Question: 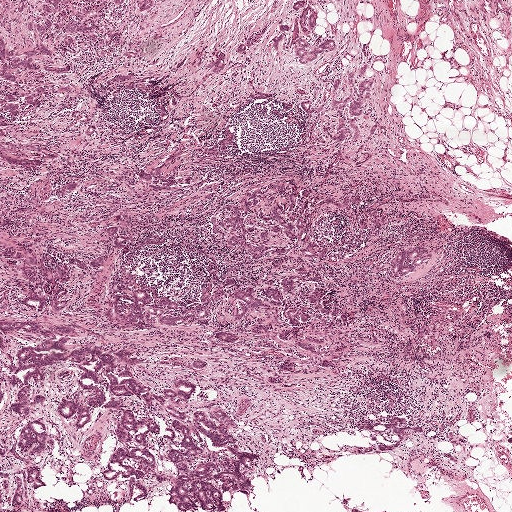
This is a crop of a whole-slide image: an H&E-stained breast-cancer sentinel lymph node section at roughly 2.5× magnification (the crop spans about 2.0 mm).
What fraction of the image area is metastatic tumour?

Choices:
 (A) about 25% to 45%
 (B) about 50% or more
 (C) none: no tumour is outlined
 (D) about 10% to 20%
 (E) about 5% or less

Answer: (D) about 10% to 20%
Outlines of the eight largest metastatic tumour regions, each a closed clockwise path in crop pixels (x, y), largest first: region 1: (41, 0), (160, 0), (149, 19), (128, 32), (123, 42), (90, 49), (82, 67), (62, 86), (59, 98), (10, 129), (9, 136), (51, 150), (60, 155), (61, 162), (54, 169), (27, 172), (0, 162), (0, 36), (14, 52), (26, 53); region 2: (214, 407), (236, 421), (230, 434), (243, 451), (261, 456), (251, 464), (254, 473), (244, 472), (252, 491), (229, 493), (221, 487), (221, 480), (206, 480), (220, 490), (224, 511), (178, 511), (167, 503), (176, 474), (168, 454), (181, 448), (163, 435), (176, 420), (166, 414), (171, 409), (188, 414), (187, 423), (179, 422), (191, 428), (204, 450), (190, 470), (214, 463), (226, 473), (223, 459), (237, 460), (228, 449), (214, 448), (194, 424), (193, 414), (201, 411), (219, 427); region 3: (79, 345), (115, 351), (132, 348), (143, 361), (138, 366), (128, 369), (129, 371), (153, 394), (173, 378), (192, 379), (196, 382), (196, 389), (188, 402), (176, 398), (167, 399), (166, 404), (153, 402), (151, 411), (138, 404), (131, 395), (110, 395), (102, 386), (105, 402), (101, 407), (94, 408), (91, 424), (81, 428), (72, 427), (59, 416), (57, 404), (63, 397), (84, 406), (93, 396), (79, 386), (81, 371), (68, 361), (70, 352); region 4: (211, 265), (221, 279), (230, 266), (237, 284), (226, 289), (202, 323), (174, 330), (149, 321), (140, 333), (127, 335), (115, 331), (105, 320), (110, 276), (119, 270), (127, 270), (138, 285), (184, 307), (200, 300), (207, 267); region 5: (27, 318), (46, 327), (68, 326), (73, 333), (73, 341), (65, 347), (63, 361), (41, 370), (37, 384), (27, 382), (29, 394), (41, 394), (44, 400), (23, 417), (7, 407), (14, 393), (8, 383), (15, 370), (13, 354), (16, 349), (45, 340), (0, 331), (0, 320); region 6: (111, 399), (124, 402), (140, 418), (157, 420), (162, 431), (158, 436), (151, 435), (146, 446), (165, 482), (156, 483), (146, 474), (139, 480), (149, 494), (136, 503), (128, 499), (128, 479), (118, 475), (109, 483), (99, 475), (111, 452), (122, 447), (115, 439), (120, 414), (103, 406); region 7: (11, 243), (32, 256), (46, 252), (63, 256), (75, 256), (87, 259), (99, 255), (101, 257), (101, 266), (94, 268), (87, 267), (81, 269), (66, 262), (68, 278), (62, 284), (66, 291), (55, 297), (59, 300), (66, 298), (63, 308), (59, 311), (49, 309), (50, 294), (54, 282), (47, 280), (42, 281), (41, 284), (46, 302), (42, 309), (36, 311), (19, 303), (30, 289), (29, 281), (13, 262), (0, 256), (0, 248); region 8: (274, 185), (286, 187), (286, 196), (274, 192), (261, 197), (260, 210), (254, 210), (252, 216), (247, 216), (247, 226), (257, 231), (245, 239), (252, 245), (271, 250), (260, 265), (248, 260), (245, 253), (228, 247), (221, 228), (228, 215), (227, 207), (244, 200), (257, 189).
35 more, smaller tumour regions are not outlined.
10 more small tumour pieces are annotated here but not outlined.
About 20% of the field is tumour.